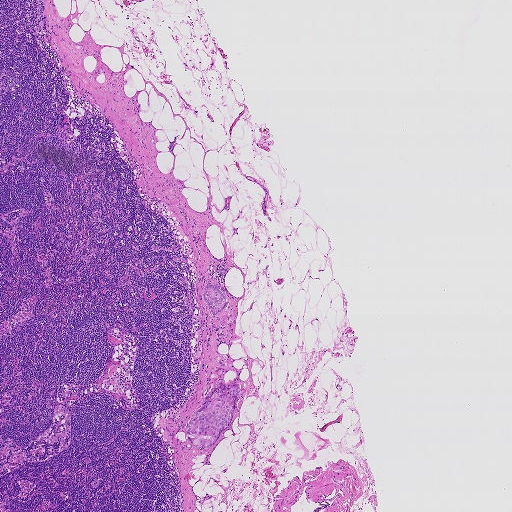
A 1.9-mm field of an H&E-stained sentinel lymph node from a breast-cancer patient (whole-slide image), shown at about 2.5×.
Two metastatic tumour regions, each outlined as a closed clockwise path in crop pixels (x, y), largest first: region 1: (220, 375), (225, 383), (234, 382), (239, 385), (239, 392), (231, 420), (211, 447), (202, 449), (191, 443), (186, 431), (191, 419); region 2: (208, 284), (220, 287), (227, 298), (227, 305), (224, 310), (218, 314), (212, 314), (201, 297), (205, 286).
Under 5% of this field is tumour.